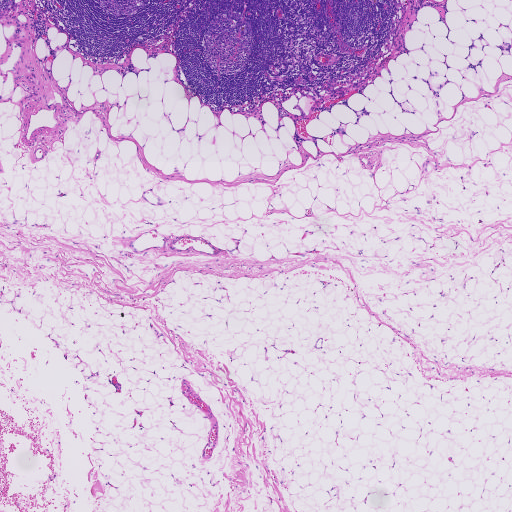
Lymph node section stained with H&E, from a whole-slide image of a breast-cancer sentinel node. Magnification about 2.5×, about 1.9 mm across the frame.